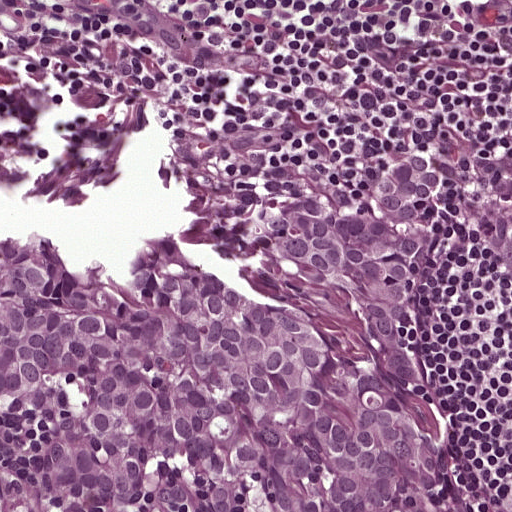
This is a crop of a whole-slide image: an H&E-stained breast-cancer sentinel lymph node section at roughly 20× magnification (the crop spans about 0.25 mm).
Tumour region outline (a closed clockwise path, crop pixels): (484, 141), (511, 158), (511, 280), (483, 266), (436, 211), (412, 320), (435, 511), (47, 511), (6, 412), (0, 232), (34, 227), (100, 268), (164, 230), (220, 273), (291, 299), (344, 355), (374, 362), (356, 326), (280, 242), (278, 204), (352, 192), (412, 146), (464, 174).
The annotated tumour makes up about 45% of the crop.